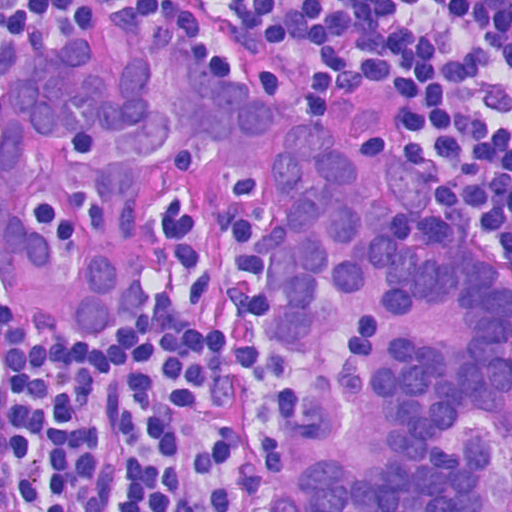
This is a crop of a whole-slide image: an H&E-stained breast-cancer sentinel lymph node section at roughly 40× magnification (the crop spans about 0.12 mm).
Metastatic tumour outline, simplified to 20 points and listed clockwise in crop pixels (x, y): (125, 5), (397, 157), (446, 193), (511, 271), (511, 511), (264, 511), (279, 426), (310, 374), (257, 323), (273, 296), (258, 163), (195, 141), (161, 160), (143, 236), (159, 294), (140, 318), (83, 341), (0, 291), (0, 123), (21, 66).
About 50% of this field is tumour.